Image:
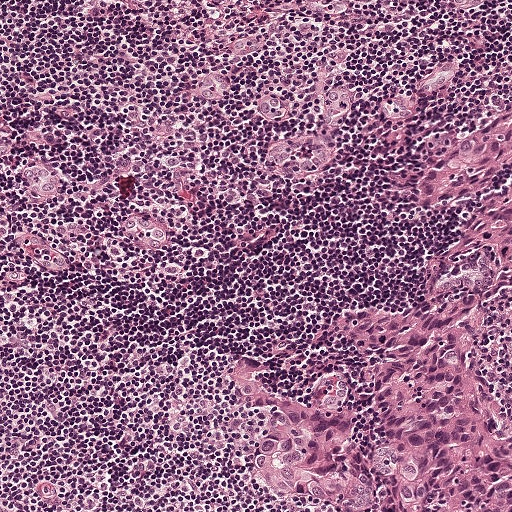
This is a crop of a whole-slide image: an H&E-stained breast-cancer sentinel lymph node section at roughly 10× magnification (the crop spans about 0.5 mm).
Question:
Does this lymph node field contain metastatic tumour?
Answer:
Yes.
Metastatic tumour outline, simplified to 18 points and listed clockwise in crop pixels (x, y): (511, 95), (511, 511), (321, 511), (246, 481), (249, 416), (216, 391), (222, 360), (241, 358), (254, 382), (291, 398), (325, 318), (412, 299), (418, 264), (445, 234), (445, 219), (409, 200), (410, 187), (448, 141).
Tumour covers about 25% of the frame.